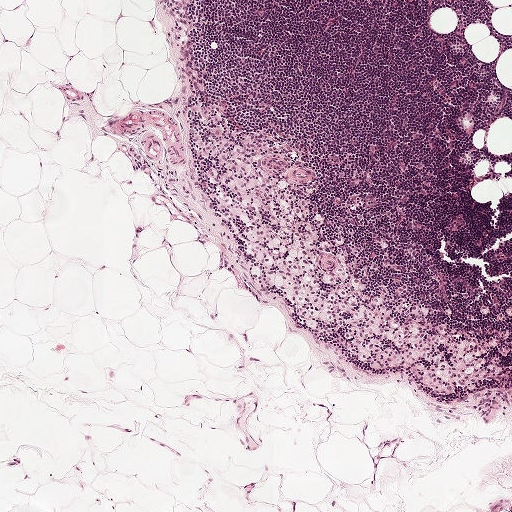
This is a crop of a whole-slide image: an H&E-stained breast-cancer sentinel lymph node section at roughly 5× magnification (the crop spans about 1 mm).
Question: Does this lymph node field contain metastatic tumour?
Answer: No: no metastatic tumour is outlined anywhere in this field.